Image:
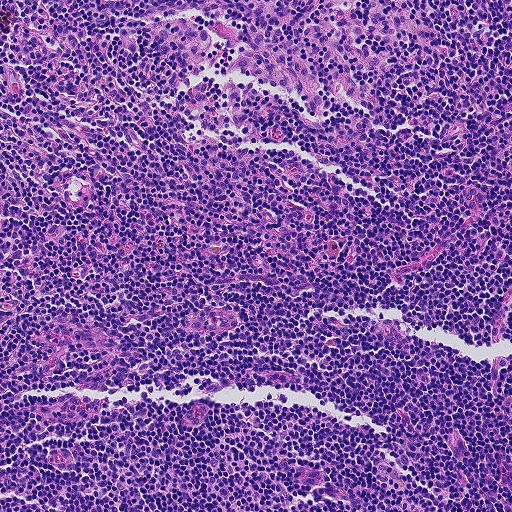
This is a crop of a whole-slide image: an H&E-stained breast-cancer sentinel lymph node section at roughly 10× magnification (the crop spans about 0.46 mm).
Question:
Does this lymph node field contain metastatic tumour?
Answer:
No, this field holds no outlined metastasis.